This is a crop of a whole-slide image: an H&E-stained breast-cancer sentinel lymph node section at roughly 20× magnification (the crop spans about 0.23 mm).
Image:
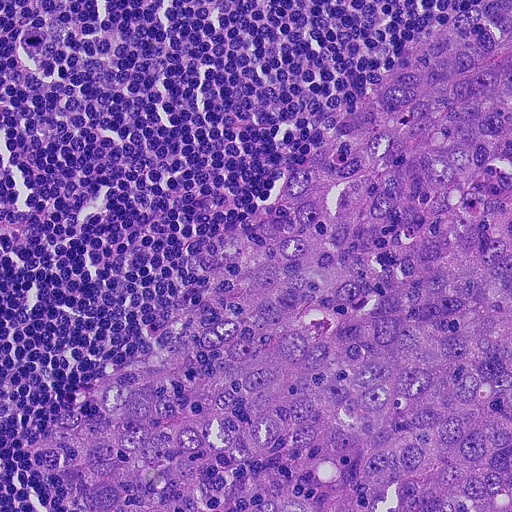
Question:
Does this lymph node field contain metastatic tumour?
Answer:
Yes.
One metastatic tumour region; its boundary, reduced to 11 corners and listed clockwise: (511, 0), (511, 511), (66, 511), (14, 449), (91, 371), (138, 355), (164, 324), (204, 236), (288, 179), (386, 68), (468, 9).
The annotated tumour makes up about 60% of the crop.